Image:
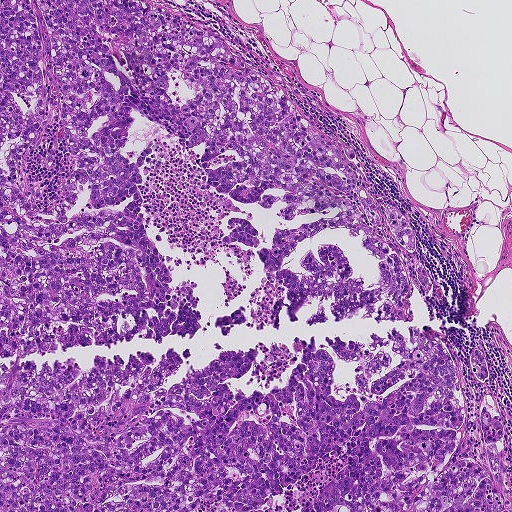
H&E-stained section of a sentinel lymph node (breast cancer), from a whole-slide image, viewed at about 5×: the field is about 0.93 mm across.
Question:
Is there metastatic carcinoma in this field?
Answer:
Yes.
Two metastatic tumour regions, each outlined as a closed clockwise path in crop pixels (x, y), largest first: region 1: (0, 0), (200, 21), (352, 150), (409, 280), (402, 323), (334, 296), (308, 326), (321, 297), (227, 336), (212, 322), (248, 319), (256, 252), (340, 207), (229, 196), (259, 246), (231, 243), (251, 278), (217, 255), (227, 307), (147, 226), (197, 329), (6, 354); region 2: (431, 332), (464, 395), (448, 462), (494, 480), (489, 392), (511, 511), (0, 511), (0, 370), (185, 360), (167, 390), (253, 349), (222, 383), (264, 396), (301, 352), (262, 388), (245, 385), (263, 356), (256, 347), (292, 353), (296, 336), (334, 362), (345, 400), (359, 362), (326, 344).
The annotated tumour makes up about 70% of the crop.